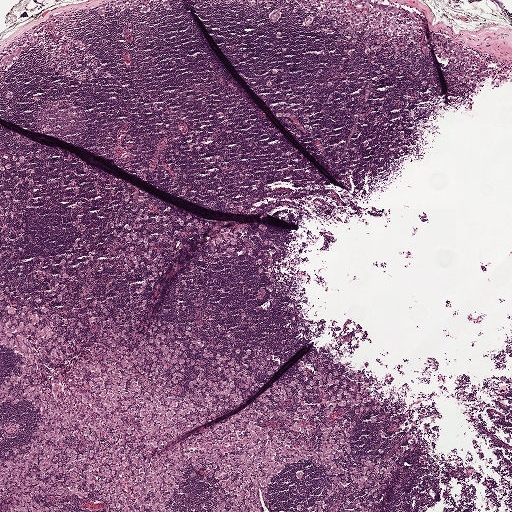
This is a crop of a whole-slide image: an H&E-stained breast-cancer sentinel lymph node section at roughly 2.5× magnification (the crop spans about 2.0 mm).
This field holds annotated metastatic tumour.
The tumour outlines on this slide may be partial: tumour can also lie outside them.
Metastatic tumour outline, simplified to 24 points and listed clockwise in crop pixels (x, y): (0, 281), (51, 308), (170, 322), (288, 360), (343, 372), (375, 398), (352, 450), (391, 463), (384, 506), (304, 511), (329, 487), (306, 462), (265, 488), (264, 511), (212, 511), (216, 480), (189, 469), (172, 511), (9, 511), (0, 453), (37, 415), (0, 410), (20, 358), (0, 347).
The annotated tumour makes up about 20% of the crop.